This is a crop of a whole-slide image: an H&E-stained breast-cancer sentinel lymph node section at roughly 2.5× magnification (the crop spans about 2.0 mm).
Question: 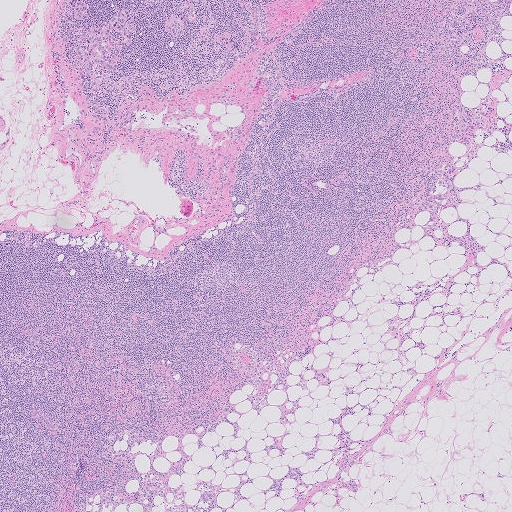
About how much of this crop is taken up by metastatic carcinoma?

Choices:
 (A) about 10% to 20%
 (B) about 5% or less
 (C) about 50% or more
 (D) none: no tumour is outlined
 (E) about 25% to 45%

Answer: (B) about 5% or less
Boundaries of four metastatic tumour regions, simplified and listed clockwise, largest first: region 1: (120, 8), (126, 8), (132, 15), (135, 27), (129, 45), (120, 51), (113, 49), (113, 52), (120, 55), (117, 72), (111, 73), (97, 69), (89, 74), (86, 72), (83, 81), (79, 80), (76, 73), (84, 69), (76, 54), (76, 47), (86, 44), (86, 31), (90, 26), (107, 21); region 2: (64, 0), (84, 0), (87, 2), (87, 12), (82, 18), (76, 20), (70, 17); region 3: (180, 14), (183, 24), (181, 38), (174, 38), (164, 30), (163, 27), (169, 17); region 4: (194, 5), (197, 16), (197, 20), (196, 23), (192, 24), (186, 22), (184, 18), (186, 11), (188, 8), (191, 6).
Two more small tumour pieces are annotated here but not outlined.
Under 5% of the field is tumour.